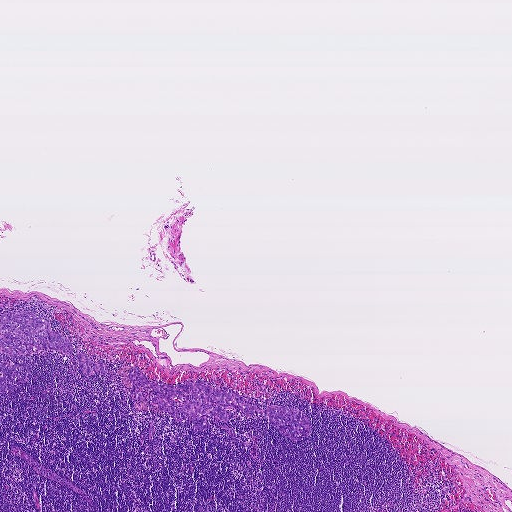
This is a crop of a whole-slide image: an H&E-stained breast-cancer sentinel lymph node section at roughly 2.5× magnification (the crop spans about 1.9 mm).
Two metastatic tumour regions, each outlined as a closed clockwise path in crop pixels (x, y), largest first: region 1: (137, 365), (154, 384), (158, 379), (175, 386), (188, 381), (193, 385), (198, 380), (214, 388), (227, 387), (246, 400), (248, 396), (249, 404), (261, 409), (296, 408), (311, 421), (311, 431), (293, 441), (271, 424), (268, 416), (229, 407), (225, 408), (235, 417), (223, 420), (212, 415), (207, 418), (208, 429), (197, 433), (193, 423), (197, 413), (175, 420), (152, 402), (151, 389), (139, 386), (141, 401), (130, 392), (128, 374); region 2: (27, 311), (46, 320), (52, 331), (67, 338), (73, 350), (72, 353), (83, 353), (94, 363), (102, 360), (108, 368), (104, 375), (94, 372), (86, 375), (77, 367), (75, 355), (71, 353), (65, 356), (54, 350), (36, 348), (24, 355), (1, 353), (0, 316), (2, 314).
About 5% of the image area is annotated as tumour.